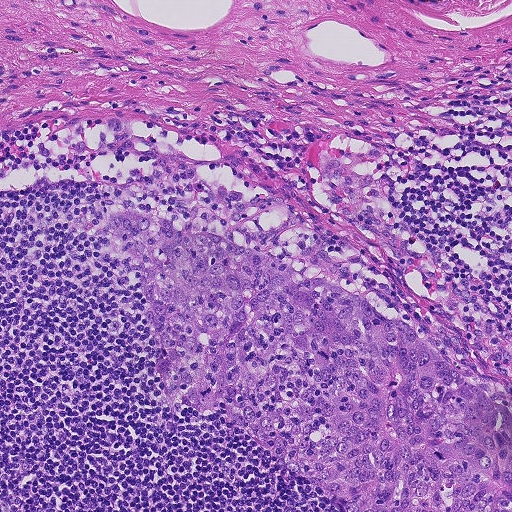
A 0.46-mm field of an H&E-stained sentinel lymph node from a breast-cancer patient (whole-slide image), shown at about 10×.
Metastatic tumour outline, simplified to 12 points and listed clockwise in crop pixels (x, y): (137, 205), (179, 230), (204, 230), (388, 302), (511, 414), (511, 511), (335, 511), (235, 427), (167, 403), (139, 273), (102, 239), (99, 215).
Tumour covers about 25% of the frame.